Question: 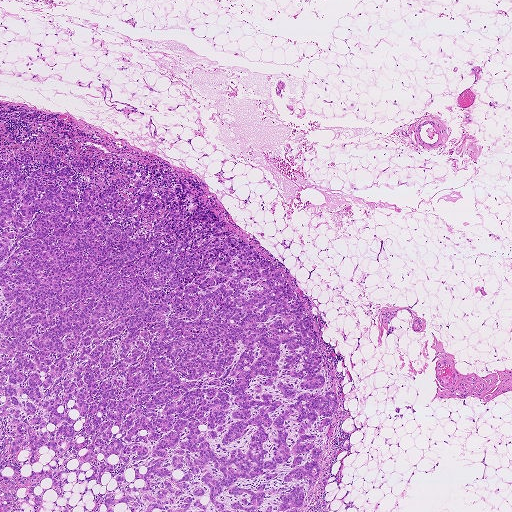
Lymph node section stained with H&E, from a whole-slide image of a breast-cancer sentinel node. Magnification about 2.5×, about 1.9 mm across the frame.
About how much of this crop is taken up by metastatic carcinoma?

Choices:
 (A) about 10% to 20%
 (B) about 50% or more
 (C) none: no tumour is outlined
 (D) about 5% or less
 (E) about 25% to 45%

Answer: (E) about 25% to 45%
About 40% of the field is tumour.
Metastatic tumour outline, simplified to 21 points and listed clockwise in crop pixels (x, y): (65, 144), (70, 164), (110, 159), (109, 184), (133, 168), (133, 194), (152, 183), (161, 201), (159, 190), (185, 184), (189, 210), (195, 196), (287, 277), (337, 399), (298, 511), (0, 511), (0, 159), (31, 154), (26, 180), (46, 167), (38, 153).